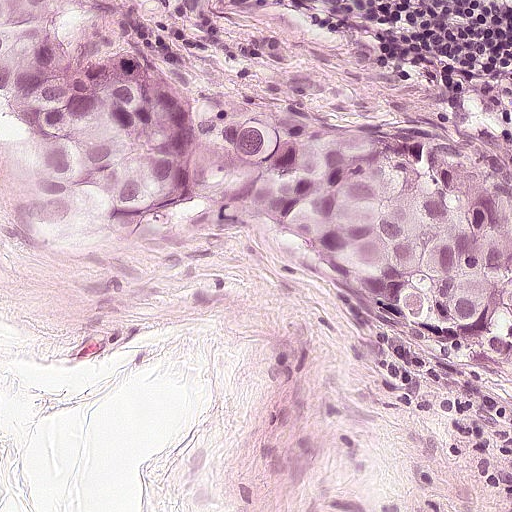
A 0.25-mm field of an H&E-stained sentinel lymph node from a breast-cancer patient (whole-slide image), shown at about 20×.
Question: Does this lymph node field contain metastatic tumour?
Answer: Yes.
Tumour region outline (a closed clockwise path, crop pixels): (0, 0), (134, 0), (163, 50), (208, 94), (413, 153), (505, 216), (511, 355), (482, 376), (460, 376), (416, 352), (347, 270), (196, 245), (2, 153).
The annotated tumour makes up about 35% of the crop.